Question: 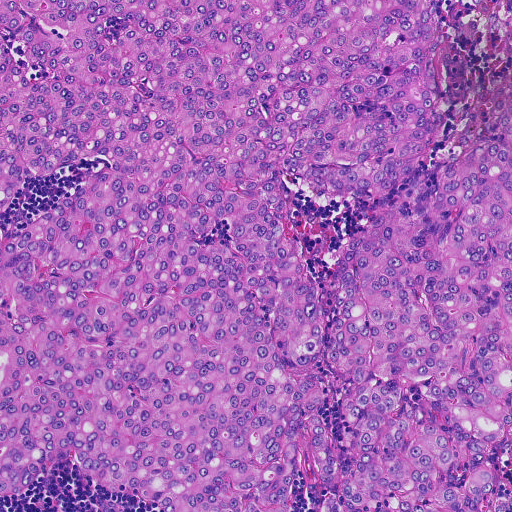
Lymph node section stained with H&E, from a whole-slide image of a breast-cancer sentinel node. Magnification about 10×, about 0.46 mm across the frame.
About how much of this crop is taken up by metastatic carcinoma?

Choices:
 (A) about 10% to 20%
 (B) about 25% to 45%
 (C) about 50% or more
 (D) about 5% or less
 (E) none: no tumour is outlined

Answer: (C) about 50% or more
About 95% of the field is tumour.
The outlined metastatic tumour's edge, as a closed clockwise path of 17 points: (0, 0), (440, 0), (450, 34), (436, 63), (444, 125), (430, 154), (368, 200), (288, 180), (313, 276), (390, 198), (461, 154), (456, 139), (511, 85), (511, 442), (492, 448), (495, 511), (0, 511).